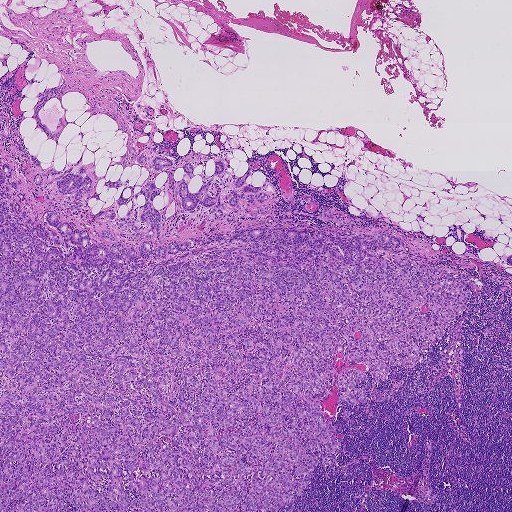
H&E-stained section of a sentinel lymph node (breast cancer), from a whole-slide image, viewed at about 2.5×: the field is about 1.9 mm across.
Question: Show where the tumour is in this image.
Answer: Boundaries of six metastatic tumour regions, simplified and listed clockwise, largest first: region 1: (0, 158), (2, 188), (18, 183), (31, 219), (54, 209), (94, 244), (110, 247), (103, 230), (139, 252), (303, 223), (392, 231), (469, 275), (465, 309), (415, 368), (390, 366), (379, 384), (365, 372), (349, 421), (337, 405), (336, 462), (278, 511), (0, 511); region 2: (213, 159), (218, 159), (223, 160), (231, 167), (236, 176), (248, 176), (245, 182), (256, 187), (262, 186), (259, 192), (273, 198), (266, 204), (271, 206), (270, 211), (266, 214), (256, 217), (246, 217), (242, 211), (235, 218), (231, 210), (226, 209), (223, 211), (225, 215), (223, 220), (218, 220), (211, 213), (214, 204), (205, 207), (199, 202), (193, 209), (183, 209), (177, 191), (183, 178), (183, 163), (188, 162), (194, 166), (205, 165), (206, 175), (210, 176), (214, 173); region 3: (122, 170), (120, 179), (123, 181), (128, 178), (131, 180), (129, 186), (134, 185), (137, 180), (134, 195), (150, 180), (155, 179), (156, 187), (161, 191), (160, 195), (153, 199), (152, 204), (162, 215), (160, 238), (135, 237), (135, 234), (126, 225), (120, 229), (116, 227), (116, 222), (119, 218), (125, 217), (128, 210), (126, 205), (117, 205), (116, 201), (124, 186), (116, 192), (115, 188), (107, 190), (106, 186), (102, 186), (104, 180), (110, 178), (110, 181), (116, 180); region 4: (81, 165), (86, 167), (91, 180), (90, 190), (82, 196), (81, 211), (66, 208), (73, 203), (70, 197), (73, 194), (61, 195), (56, 182), (51, 181), (50, 177), (58, 175), (50, 175), (47, 171), (52, 167), (54, 171), (64, 171), (73, 166), (71, 172), (78, 174), (77, 169); region 5: (321, 206), (340, 211), (349, 215), (349, 217), (336, 216), (337, 218), (339, 218), (342, 220), (348, 219), (354, 221), (352, 225), (347, 225), (342, 225), (332, 221), (322, 221), (316, 216), (322, 213), (322, 210); region 6: (158, 156), (168, 157), (172, 160), (173, 164), (163, 167), (160, 171), (155, 171), (152, 167), (152, 162), (154, 157).
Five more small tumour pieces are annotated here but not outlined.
Tumour covers about 45% of the frame.